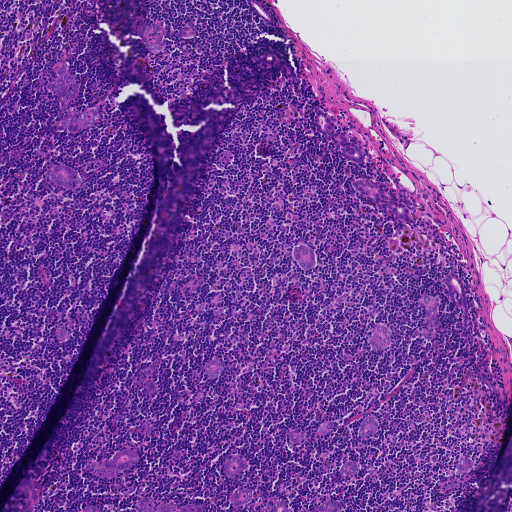
H&E-stained section of a sentinel lymph node (breast cancer), from a whole-slide image, viewed at about 5×: the field is about 0.93 mm across.
The eight largest tumour regions' boundaries, simplified and listed clockwise, largest first: region 1: (63, 62), (68, 62), (80, 85), (79, 90), (69, 107), (78, 110), (79, 115), (96, 105), (99, 110), (99, 120), (77, 132), (62, 131), (59, 122), (71, 112), (66, 109), (62, 111), (56, 97), (48, 90), (47, 84), (55, 78), (58, 74), (56, 69); region 2: (355, 179), (360, 179), (380, 182), (390, 193), (411, 198), (416, 206), (413, 220), (409, 223), (404, 222), (397, 216), (382, 212), (357, 190), (351, 182); region 3: (314, 106), (319, 106), (331, 116), (338, 129), (343, 131), (348, 140), (362, 148), (364, 152), (362, 162), (358, 163), (344, 157), (326, 136), (316, 130), (317, 115), (314, 111); region 4: (125, 448), (135, 452), (138, 456), (138, 461), (134, 465), (107, 480), (102, 479), (89, 470), (87, 466), (88, 461), (109, 461), (120, 450); region 5: (161, 19), (166, 22), (167, 26), (163, 50), (159, 53), (149, 52), (144, 44), (139, 30); region 6: (61, 164), (71, 167), (82, 177), (82, 182), (79, 186), (68, 188), (53, 183), (47, 176), (48, 170); region 7: (146, 496), (152, 496), (154, 501), (156, 506), (162, 503), (167, 503), (179, 508), (184, 507), (188, 504), (194, 504), (199, 504), (203, 507), (204, 511), (147, 511), (142, 510), (138, 507), (138, 502), (141, 498); region 8: (452, 271), (456, 272), (462, 281), (468, 305), (465, 308), (456, 304), (449, 296), (444, 283), (444, 278), (447, 274).
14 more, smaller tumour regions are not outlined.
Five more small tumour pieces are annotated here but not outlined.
About 5% of the image area is annotated as tumour.